A 0.25-mm field of an H&E-stained sentinel lymph node from a breast-cancer patient (whole-slide image), shown at about 20×.
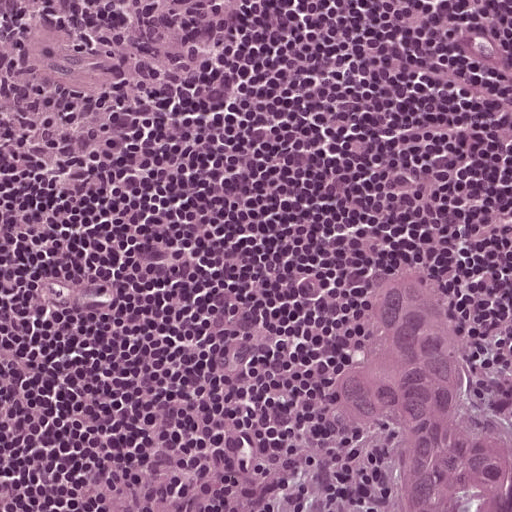
Tumour region outline (a closed clockwise path, crop pixels): (409, 254), (444, 303), (495, 413), (511, 426), (511, 511), (388, 511), (403, 489), (332, 391), (326, 332), (354, 278).
The annotated tumour makes up about 10% of the crop.